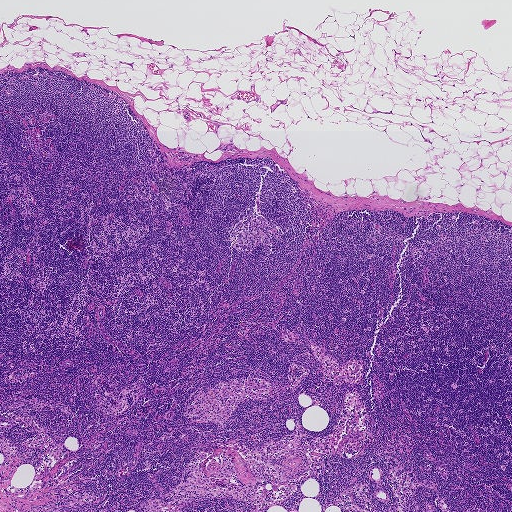
Lymph node section stained with H&E, from a whole-slide image of a breast-cancer sentinel node. Magnification about 2.5×, about 1.9 mm across the frame.
Question: Is any metastatic breast cancer visible in this crop?
Answer: No, this field holds no outlined metastasis.